Image:
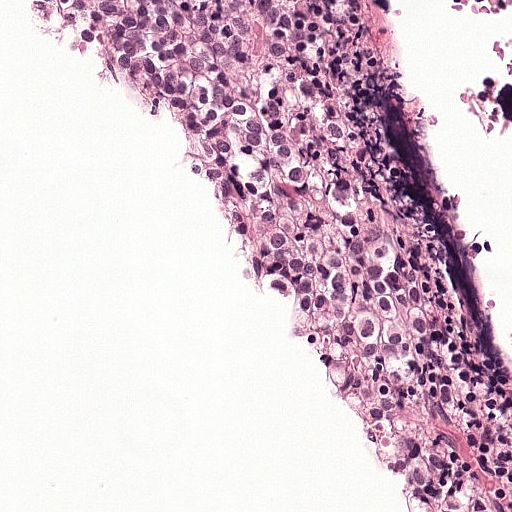
A 0.25-mm field of an H&E-stained sentinel lymph node from a breast-cancer patient (whole-slide image), shown at about 20×.
Question:
Which parts of this field are metastatic tumour? Answer with the outline of each region, in pixels.
Answer:
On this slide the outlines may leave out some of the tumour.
Metastatic tumour outline, simplified to 10 points and listed clockwise in crop pixels (x, y): (309, 0), (340, 127), (394, 254), (504, 438), (511, 511), (412, 511), (281, 240), (254, 200), (192, 147), (108, 2).
The annotated tumour makes up about 25% of the crop.